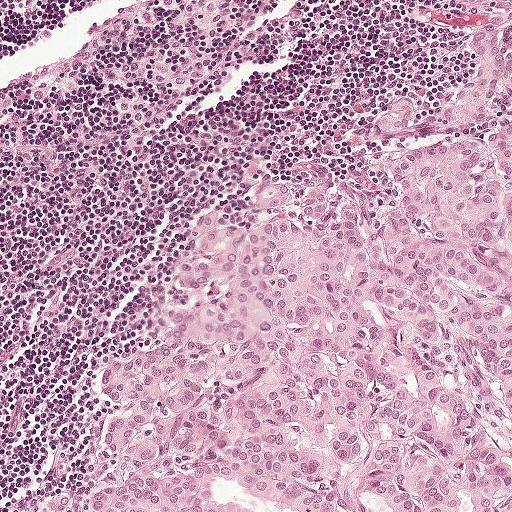
Lymph node section stained with H&E, from a whole-slide image of a breast-cancer sentinel node. Magnification about 10×, about 0.5 mm across the frame.
Boundaries of two metastatic tumour regions, simplified and listed clockwise, largest first: region 1: (510, 16), (511, 511), (85, 511), (106, 477), (105, 378), (169, 338), (184, 302), (168, 271), (195, 251), (190, 236), (206, 222), (254, 230), (248, 202), (280, 175), (395, 213), (396, 191), (360, 160), (444, 142), (370, 134), (371, 113), (438, 110); region 2: (56, 501), (68, 501), (74, 504), (76, 508), (76, 511), (50, 511), (52, 505).
The annotated tumour makes up about 50% of the crop.